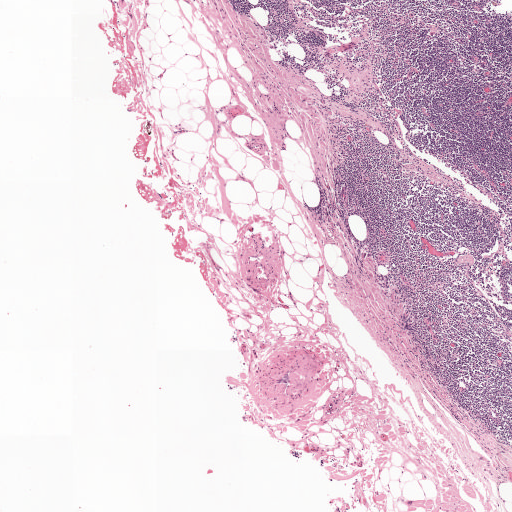
A 2.0-mm field of an H&E-stained sentinel lymph node from a breast-cancer patient (whole-slide image), shown at about 2.5×.